Question: 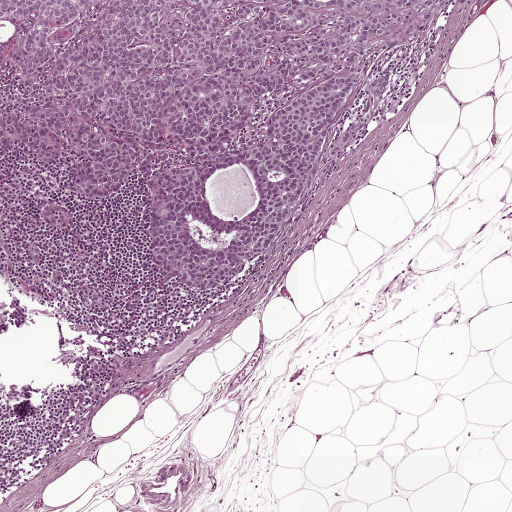
Which magnification is this H&E lymph node field most likely shown at?

Choices:
 (A) about 2.5×
 (B) about 20×
 (C) about 5×
 (D) about 40×
 (E) about 10×

Answer: (C) about 5×
This is a crop of a whole-slide image: an H&E-stained breast-cancer sentinel lymph node section at roughly 5× magnification (the crop spans about 1 mm).
The outlined metastatic tumour's edge, as a closed clockwise path of 36 points: (0, 0), (439, 4), (417, 33), (288, 80), (232, 137), (262, 139), (282, 105), (327, 80), (389, 68), (384, 96), (356, 91), (327, 131), (372, 126), (324, 150), (219, 291), (154, 264), (147, 186), (220, 162), (210, 205), (236, 220), (258, 202), (252, 173), (235, 162), (216, 160), (192, 163), (137, 170), (118, 198), (67, 194), (70, 156), (43, 168), (0, 141), (0, 100), (16, 108), (26, 82), (7, 60), (23, 37).
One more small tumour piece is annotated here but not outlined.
About 25% of this field is tumour.